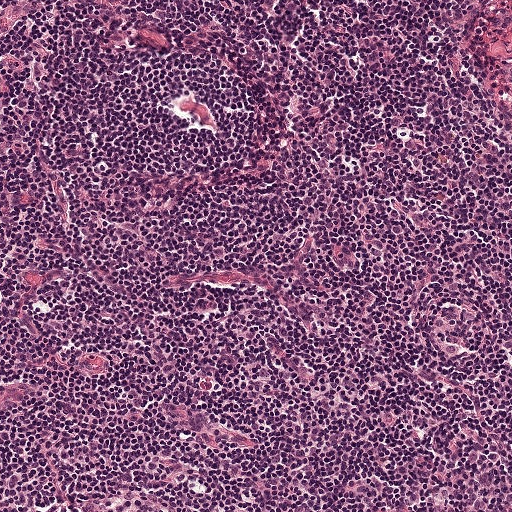
H&E-stained section of a sentinel lymph node (breast cancer), from a whole-slide image, viewed at about 10×: the field is about 0.5 mm across.